Question: 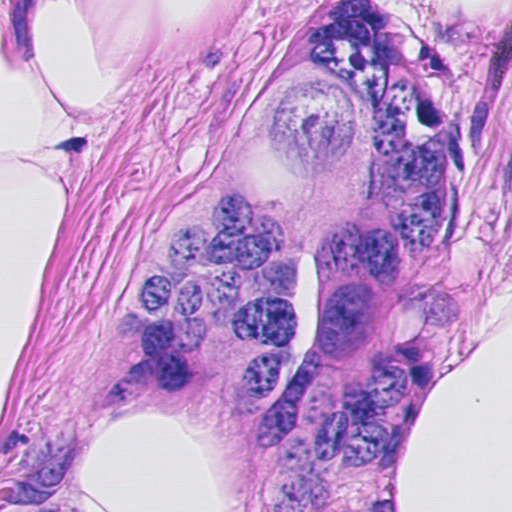
Which magnification is this H&E lymph node field most likely shown at?

Choices:
 (A) about 5×
 (B) about 40×
 (C) about 2.5×
 (D) about 20×
 (E) about 10×

Answer: (B) about 40×
A 0.12-mm field of an H&E-stained sentinel lymph node from a breast-cancer patient (whole-slide image), shown at about 40×.
Metastatic tumour outline, simplified to 14 points and listed clockwise in crop pixels (x, y): (320, 0), (413, 0), (468, 60), (471, 281), (418, 393), (386, 506), (244, 511), (242, 449), (193, 412), (129, 415), (81, 458), (46, 511), (0, 505), (93, 328).
About 50% of this field is tumour.